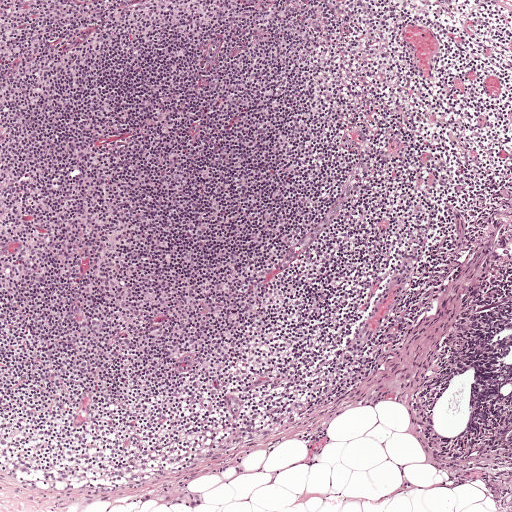
H&E-stained section of a sentinel lymph node (breast cancer), from a whole-slide image, viewed at about 5×: the field is about 1 mm across.